Image:
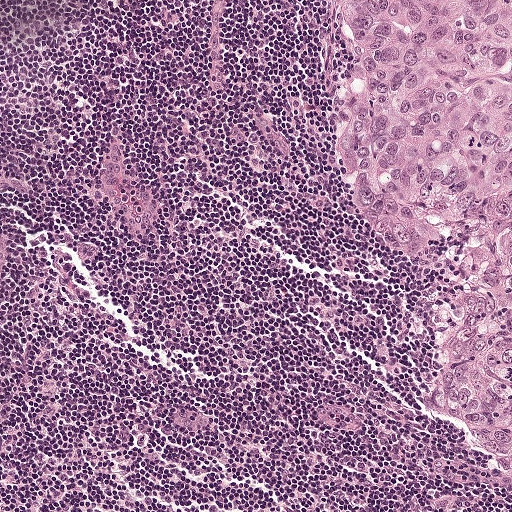
This is a crop of a whole-slide image: an H&E-stained breast-cancer sentinel lymph node section at roughly 10× magnification (the crop spans about 0.5 mm).
Question:
Is there metastatic carcinoma in this field?
Answer:
Yes.
One metastatic tumour region; its boundary, reduced to 11 corners and listed clockwise: (511, 0), (511, 487), (442, 440), (416, 404), (469, 237), (434, 270), (407, 268), (368, 249), (340, 204), (328, 88), (340, 1).
The annotated tumour makes up about 25% of the crop.